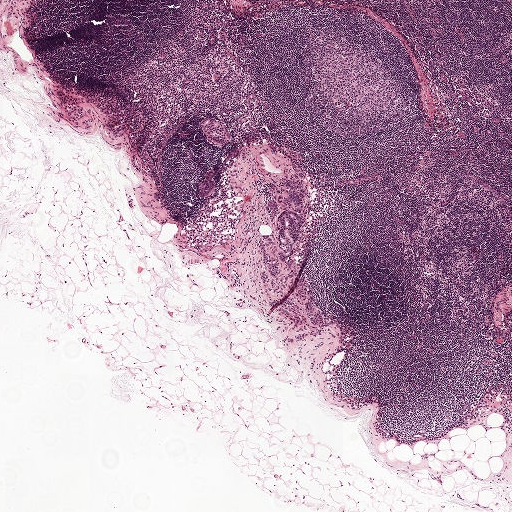
A 2.0-mm field of an H&E-stained sentinel lymph node from a breast-cancer patient (whole-slide image), shown at about 2.5×.
Boundaries of three metastatic tumour regions, simplified and listed clockwise, largest first: region 1: (299, 176), (309, 177), (308, 209), (294, 250), (293, 266), (324, 317), (320, 327), (306, 320), (304, 327), (299, 327), (260, 297), (262, 285), (273, 285), (278, 280), (277, 280), (270, 284), (258, 279), (263, 263), (257, 245), (269, 233), (277, 232), (275, 221), (262, 211), (263, 202); region 2: (206, 116), (226, 125), (230, 132), (229, 141), (222, 145), (207, 142), (198, 126), (199, 121); region 3: (211, 169), (213, 169), (216, 183), (216, 191), (213, 196), (208, 198), (204, 198), (201, 193), (197, 191), (198, 180).
Tumour covers about 5% of the frame.